Question: 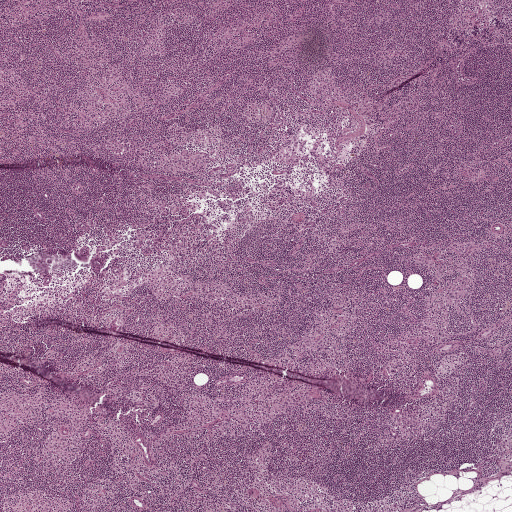
At roughly what magnification is this field shown?

Choices:
 (A) about 40×
 (B) about 2.5×
 (C) about 20×
 (D) about 10×
 (E) about 5×

Answer: (B) about 2.5×
This is a crop of a whole-slide image: an H&E-stained breast-cancer sentinel lymph node section at roughly 2.5× magnification (the crop spans about 2.0 mm).